Question: 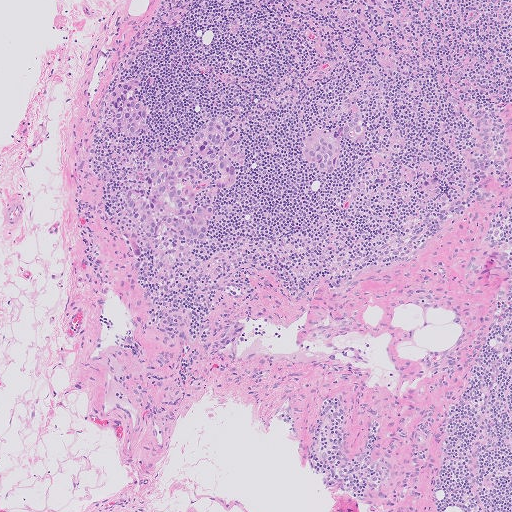
This is a crop of a whole-slide image: an H&E-stained breast-cancer sentinel lymph node section at roughly 5× magnification (the crop spans about 1.0 mm).
About how much of this crop is taken up by metastatic carcinoma?

Choices:
 (A) about 5% or less
 (B) none: no tumour is outlined
 (C) about 25% to 45%
 (D) about 50% or more
 (E) about 10% to 20%

Answer: (A) about 5% or less
Boundaries of five metastatic tumour regions, simplified and listed clockwise, largest first: region 1: (212, 114), (225, 114), (236, 128), (244, 153), (231, 187), (213, 199), (200, 195), (199, 202), (212, 207), (207, 242), (195, 244), (167, 236), (151, 245), (145, 242), (138, 260), (132, 258), (124, 245), (141, 235), (124, 205), (124, 191), (144, 186), (145, 159), (154, 149), (188, 140); region 2: (130, 78), (138, 78), (141, 82), (136, 94), (147, 101), (148, 116), (146, 122), (132, 138), (126, 138), (119, 135), (109, 124), (109, 117), (102, 105), (101, 98), (111, 86), (117, 82); region 3: (332, 126), (339, 146), (335, 173), (328, 175), (322, 174), (313, 164), (301, 158), (300, 152), (306, 138), (311, 132); region 4: (362, 109), (368, 130), (364, 145), (358, 146), (346, 141), (342, 135), (342, 128), (350, 115), (354, 110); region 5: (430, 176), (437, 176), (439, 187), (421, 195), (416, 192), (418, 185), (423, 180).
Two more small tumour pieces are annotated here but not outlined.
About 5% of the field is tumour.